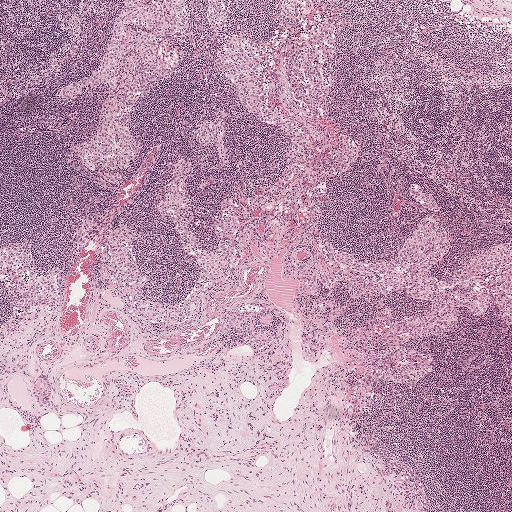
Lymph node section stained with H&E, from a whole-slide image of a breast-cancer sentinel node. Magnification about 2.5×, about 2.0 mm across the frame.
Question: Is any metastatic breast cancer visible in this crop?
Answer: No, this field holds no outlined metastasis.